A 2.0-mm field of an H&E-stained sentinel lymph node from a breast-cancer patient (whole-slide image), shown at about 2.5×.
Question: 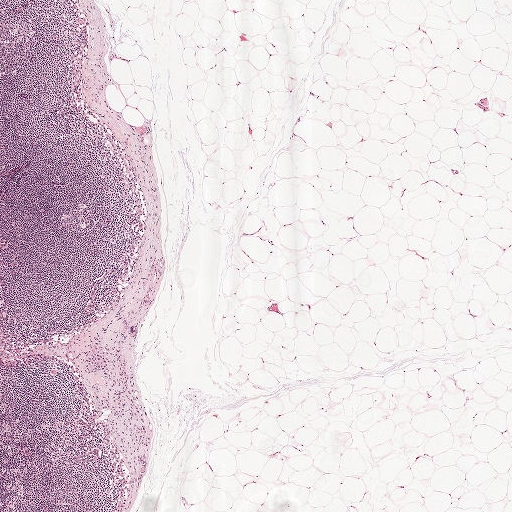
Estimate the proportion of this field that is metastatic tumour.

Choices:
 (A) about 25% to 45%
 (B) about 50% or more
 (C) about 5% or less
 (D) about 10% to 20%
 (E) none: no tumour is outlined

Answer: (C) about 5% or less
Under 5% of the field is tumour.
The outlined metastatic tumour's edge, as a closed clockwise path of 23 points: (93, 345), (105, 350), (114, 364), (132, 370), (134, 392), (142, 403), (149, 439), (146, 448), (138, 448), (140, 461), (133, 484), (126, 466), (117, 466), (117, 461), (124, 458), (124, 450), (110, 430), (110, 412), (102, 400), (107, 393), (107, 381), (82, 369), (84, 354).